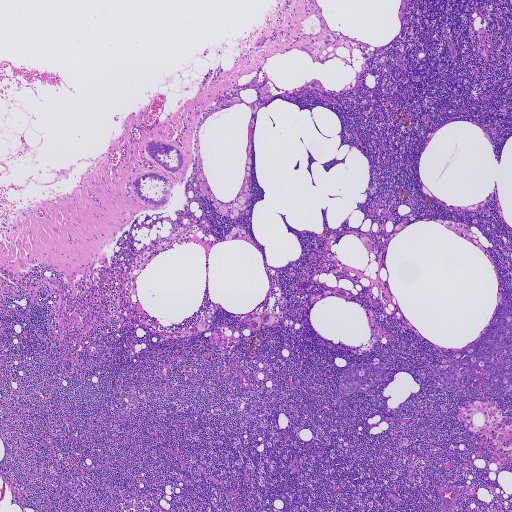
H&E-stained section of a sentinel lymph node (breast cancer), from a whole-slide image, viewed at about 2.5×: the field is about 1.9 mm across.
Two metastatic tumour regions, each outlined as a closed clockwise path in crop pixels (x, y), largest first: region 1: (151, 173), (169, 180), (173, 186), (170, 201), (164, 206), (160, 206), (144, 202), (134, 191), (133, 183), (138, 178); region 2: (152, 138), (167, 145), (170, 144), (180, 151), (183, 158), (183, 166), (178, 171), (170, 172), (147, 154), (145, 146), (149, 140).
Under 5% of this field is tumour.